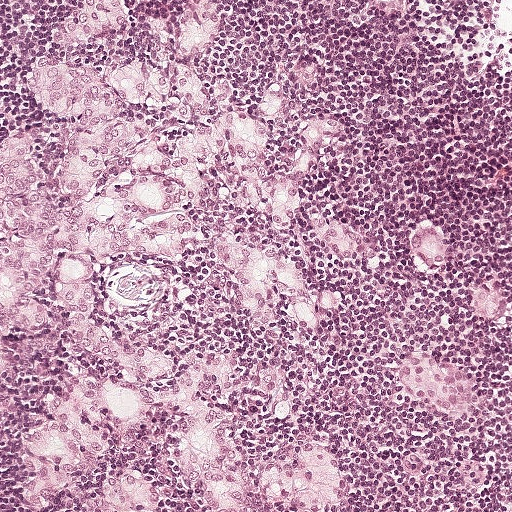
Lymph node section stained with H&E, from a whole-slide image of a breast-cancer sentinel node. Magnification about 10×, about 0.5 mm across the frame.
Outlines of six tumour regions, largest first (closed clockwise paths, crop pixels): region 1: (120, 0), (138, 28), (78, 51), (74, 74), (103, 74), (166, 52), (179, 6), (226, 0), (209, 78), (254, 111), (279, 84), (328, 124), (302, 195), (368, 242), (361, 263), (208, 196), (180, 216), (286, 255), (340, 296), (334, 320), (318, 311), (306, 338), (233, 324), (201, 251), (106, 260), (90, 287), (119, 337), (214, 358), (252, 511), (185, 503), (161, 413), (51, 505), (12, 504), (20, 430), (79, 367), (22, 332), (0, 415), (0, 150), (27, 117), (29, 62); region 2: (308, 440), (324, 440), (330, 444), (341, 470), (342, 488), (328, 511), (299, 511), (268, 497), (259, 476), (259, 459), (280, 456); region 3: (418, 348), (462, 373), (471, 386), (469, 421), (443, 419), (408, 394), (396, 382), (395, 358); region 4: (121, 470), (144, 478), (151, 482), (159, 495), (159, 511), (114, 511), (101, 503), (98, 497), (98, 479); region 5: (426, 218), (436, 221), (447, 232), (451, 244), (451, 253), (448, 261), (438, 269), (421, 268), (410, 257), (412, 229), (420, 221); region 6: (475, 288), (500, 292), (504, 300), (504, 315), (490, 321), (477, 320), (468, 306), (470, 294).
About 45% of the image area is annotated as tumour.